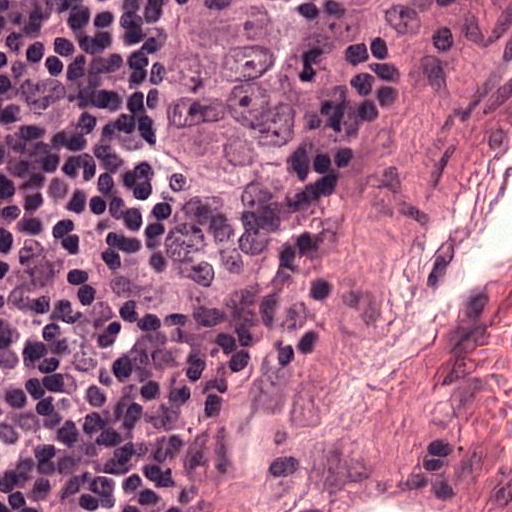
Lymph node section stained with H&E, from a whole-slide image of a breast-cancer sentinel node. Magnification about 40×, about 0.12 mm across the frame.
Tumour region outline (a closed clockwise path, crop pixels): (277, 0), (300, 16), (318, 54), (320, 132), (306, 185), (268, 254), (209, 293), (181, 293), (162, 288), (143, 260), (140, 213), (171, 166), (175, 51), (193, 13), (209, 1).
The annotated tumour makes up about 15% of the crop.